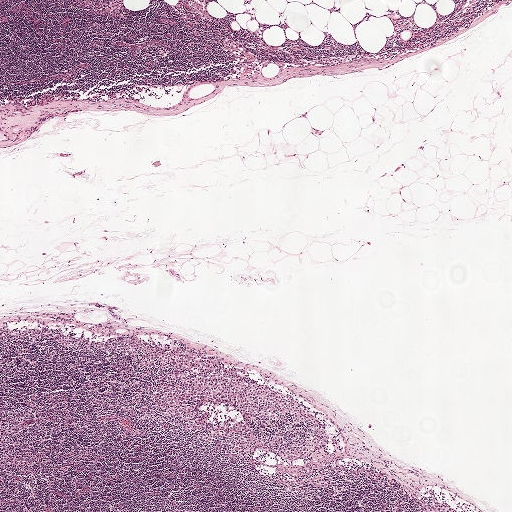
This is a crop of a whole-slide image: an H&E-stained breast-cancer sentinel lymph node section at roughly 2.5× magnification (the crop spans about 2.0 mm).
Question: Show where the tumour is in this image.
Answer: One metastatic tumour region; its boundary, reduced to 18 corners and listed clockwise: (17, 318), (53, 319), (101, 336), (175, 343), (219, 365), (296, 390), (324, 424), (331, 453), (319, 462), (291, 462), (206, 448), (86, 401), (77, 380), (118, 376), (107, 364), (91, 357), (1, 351), (0, 321).
Tumour covers about 10% of the frame.

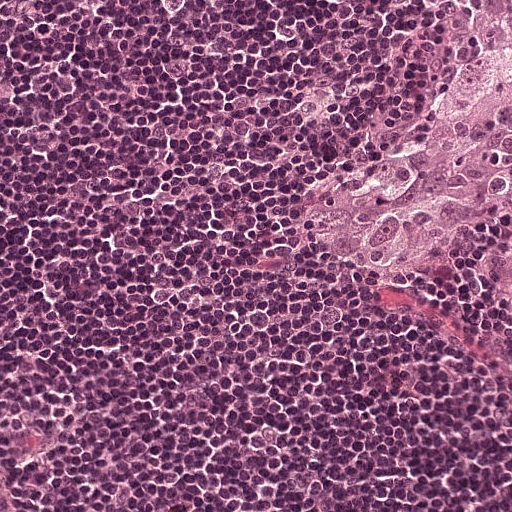
H&E-stained section of a sentinel lymph node (breast cancer), from a whole-slide image, viewed at about 20×: the field is about 0.25 mm across.
Question: Show where the tumour is in this image.
Answer: Metastatic tumour outline, simplified to 12 points and listed clockwise in crop pixels (x, y): (511, 0), (510, 200), (472, 250), (432, 274), (420, 280), (377, 276), (308, 237), (300, 206), (323, 179), (423, 114), (478, 37), (481, 3).
About 10% of this field is tumour.

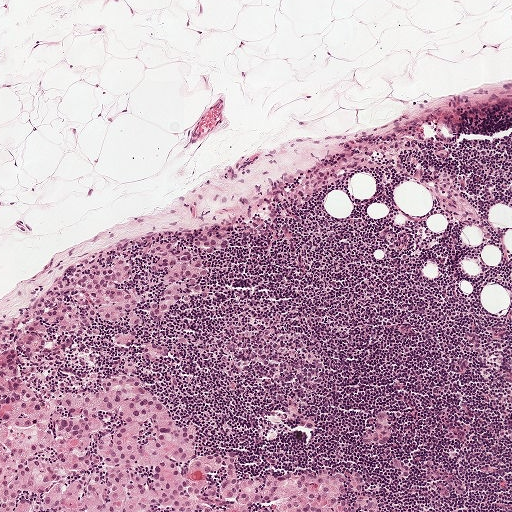
A 1-mm field of an H&E-stained sentinel lymph node from a breast-cancer patient (whole-slide image), shown at about 5×.
Question: Show where the tumour is in this image.
Answer: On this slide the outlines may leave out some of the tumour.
Boundaries of eight metastatic tumour regions, simplified and listed clockwise, largest first: region 1: (57, 302), (81, 307), (99, 336), (56, 324), (19, 368), (44, 398), (99, 389), (132, 360), (130, 372), (178, 426), (194, 424), (192, 459), (236, 450), (241, 478), (325, 467), (361, 472), (363, 496), (377, 511), (0, 511), (0, 352); region 2: (163, 240), (179, 243), (196, 253), (209, 269), (206, 278), (198, 278), (196, 283), (209, 289), (206, 298), (193, 294), (188, 302), (177, 302), (166, 319), (157, 323), (146, 315), (147, 308), (164, 289), (164, 272), (148, 272), (150, 266), (160, 255), (151, 257), (146, 251), (148, 246); region 3: (115, 258), (129, 258), (134, 268), (133, 277), (115, 286), (118, 290), (133, 288), (134, 293), (143, 298), (135, 312), (142, 322), (137, 326), (132, 326), (128, 323), (130, 312), (116, 324), (101, 318), (97, 312), (93, 318), (89, 317), (86, 314), (88, 308), (93, 308), (92, 294), (82, 289), (75, 280), (90, 272), (89, 266), (97, 262), (100, 267), (110, 266); region 4: (381, 411), (386, 412), (390, 426), (390, 439), (383, 445), (370, 445), (358, 441), (363, 432), (372, 428), (378, 413); region 5: (219, 232), (229, 239), (229, 248), (207, 253), (192, 244), (194, 239), (204, 234), (211, 235); region 6: (159, 340), (167, 345), (170, 356), (162, 362), (153, 363), (143, 358), (140, 350), (145, 343); region 7: (135, 330), (139, 338), (132, 347), (126, 347), (118, 346), (112, 342), (111, 335), (126, 334); region 8: (399, 458), (409, 466), (411, 474), (404, 477), (399, 475), (400, 470), (396, 468), (391, 462), (394, 459).
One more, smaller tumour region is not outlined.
About 15% of the image area is annotated as tumour.

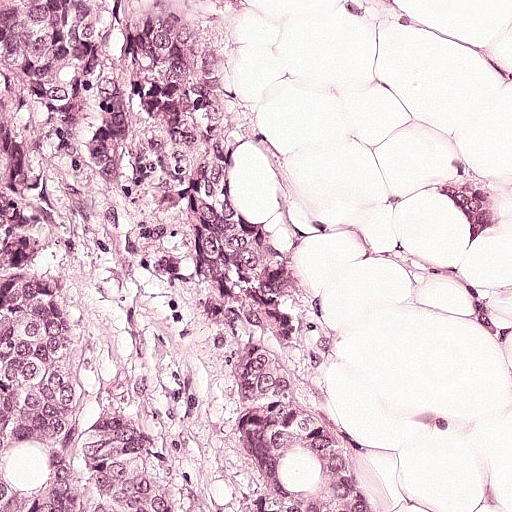
This is a crop of a whole-slide image: an H&E-stained breast-cancer sentinel lymph node section at roughly 20× magnification (the crop spans about 0.25 mm).
Question: Show where the tumour is in this image.
Answer: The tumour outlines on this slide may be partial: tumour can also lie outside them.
The outlined metastatic tumour's edge, as a closed clockwise path of 9 points: (0, 0), (249, 0), (249, 64), (270, 160), (302, 202), (334, 202), (356, 246), (408, 511), (0, 511).
The annotated tumour makes up about 65% of the crop.